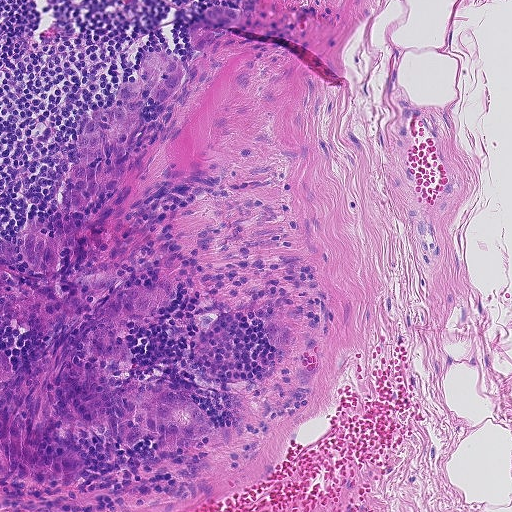
H&E-stained section of a sentinel lymph node (breast cancer), from a whole-slide image, viewed at about 10×: the field is about 0.46 mm across.
Question: Trace the edge of each tumour region in this crop, as (x, y) pixel points.
Answer: Three metastatic tumour regions, each outlined as a closed clockwise path in crop pixels (x, y), largest first: region 1: (143, 56), (180, 59), (185, 132), (160, 144), (130, 214), (152, 240), (78, 282), (92, 290), (88, 317), (170, 270), (174, 296), (129, 329), (124, 356), (88, 374), (107, 392), (162, 388), (215, 423), (146, 444), (64, 419), (51, 436), (90, 474), (0, 478), (0, 349), (18, 373), (61, 321), (37, 330), (2, 312), (18, 293), (0, 286), (0, 243), (16, 247), (15, 274), (44, 276), (20, 235), (74, 225), (116, 188), (78, 213), (54, 207), (83, 119), (109, 109); region 2: (217, 6), (241, 11), (241, 19), (237, 25), (214, 30), (217, 38), (212, 44), (198, 50), (191, 47), (187, 40), (187, 32), (190, 24), (206, 20), (203, 12), (208, 8); region 3: (270, 318), (294, 331), (296, 337), (294, 349), (288, 352), (276, 349), (272, 345), (265, 326), (266, 320).
About 15% of this field is tumour.